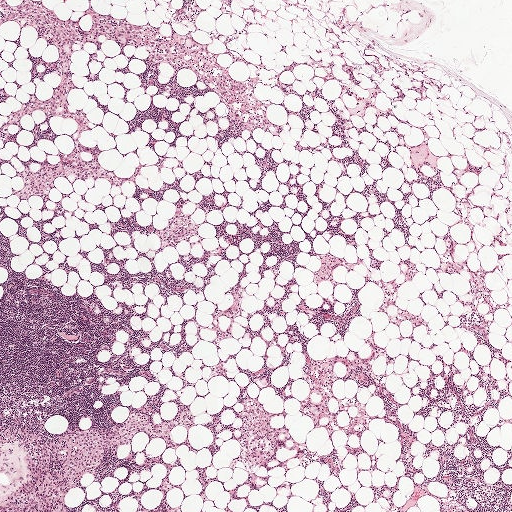
A 2.0-mm field of an H&E-stained sentinel lymph node from a breast-cancer patient (whole-slide image), shown at about 2.5×.